Question: 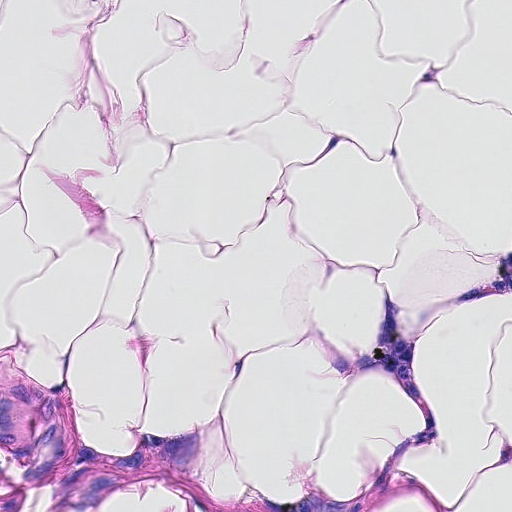
A 0.23-mm field of an H&E-stained sentinel lymph node from a breast-cancer patient (whole-slide image), shown at about 20×.
What fraction of the image area is metastatic tumour?

Choices:
 (A) about 5% or less
 (B) about 10% to 20%
 (C) about 50% or more
 (D) about 25% to 45%
 (E) none: no tumour is outlined

Answer: (A) about 5% or less
About 5% of the field is tumour.
Two metastatic tumour regions, each outlined as a closed clockwise path in crop pixels (x, y), largest first: region 1: (20, 374), (47, 384), (65, 406), (74, 432), (98, 452), (127, 452), (146, 432), (156, 438), (183, 436), (211, 424), (210, 456), (194, 478), (161, 469), (134, 471), (114, 490), (105, 511), (0, 511), (0, 385); region 2: (312, 488), (355, 511), (212, 511), (207, 503), (235, 504), (260, 494), (286, 498).